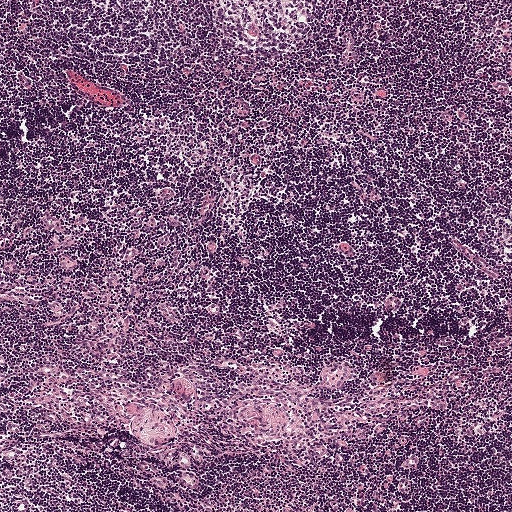
This is a crop of a whole-slide image: an H&E-stained breast-cancer sentinel lymph node section at roughly 5× magnification (the crop spans about 1 mm).
Question: Does this lymph node field contain metastatic tumour?
Answer: No. No metastatic tumour is outlined in this field.